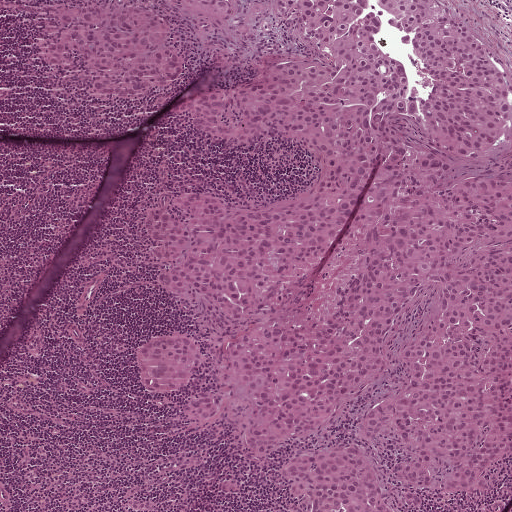
Lymph node section stained with H&E, from a whole-slide image of a breast-cancer sentinel node. Magnification about 5×, about 1 mm across the frame.
Boundaries of two metastatic tumour regions, simplified and listed clockwise, largest first: region 1: (436, 0), (509, 80), (511, 458), (476, 499), (283, 498), (283, 464), (404, 381), (422, 301), (367, 393), (264, 457), (177, 411), (201, 368), (145, 393), (139, 345), (212, 344), (151, 284), (149, 211), (311, 178), (283, 141), (170, 118), (256, 69), (212, 72), (170, 4); region 2: (139, 0), (140, 5), (158, 8), (171, 19), (188, 49), (190, 66), (177, 79), (112, 105), (95, 108), (79, 104), (40, 70), (33, 36), (36, 1).
Tumour covers about 60% of the frame.